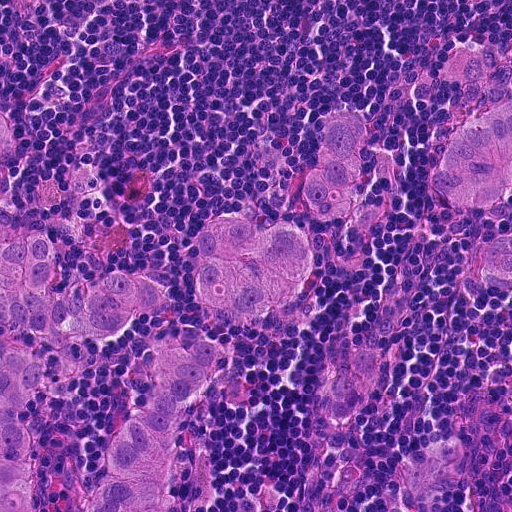
Lymph node section stained with H&E, from a whole-slide image of a breast-cancer sentinel node. Magnification about 20×, about 0.23 mm across the frame.
Question: Is there metastatic carcinoma in this field?
Answer: Yes.
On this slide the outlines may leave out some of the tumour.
Boundaries of four metastatic tumour regions, simplified and listed clockwise, largest first: region 1: (365, 108), (360, 182), (345, 216), (331, 223), (309, 211), (295, 225), (312, 239), (316, 278), (295, 309), (216, 309), (207, 334), (231, 362), (174, 424), (171, 466), (181, 511), (78, 511), (100, 472), (107, 434), (128, 402), (133, 365), (163, 342), (200, 328), (209, 308), (190, 292), (200, 255), (196, 228), (230, 209), (262, 230), (290, 223), (306, 202), (324, 116); region 2: (0, 203), (50, 228), (60, 258), (53, 292), (109, 269), (135, 269), (166, 286), (160, 311), (140, 318), (112, 342), (72, 348), (35, 346), (37, 384), (19, 418), (28, 455), (27, 511), (0, 511); region 3: (504, 106), (511, 109), (511, 176), (508, 196), (476, 206), (442, 204), (436, 176), (446, 143), (472, 120); region 4: (0, 96), (2, 96), (20, 131), (6, 165), (0, 165).
The annotated tumour makes up about 20% of the crop.